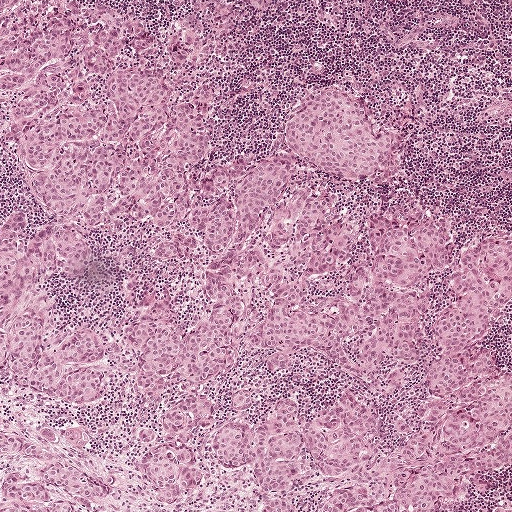
This is a crop of a whole-slide image: an H&E-stained breast-cancer sentinel lymph node section at roughly 5× magnification (the crop spans about 1 mm).
Metastatic tumour is annotated in this field.
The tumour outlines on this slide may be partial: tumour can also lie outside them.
Outlines of two tumour regions, largest first (closed clockwise paths, crop pixels): region 1: (0, 0), (99, 0), (152, 25), (207, 21), (224, 72), (204, 92), (215, 108), (201, 178), (286, 143), (300, 100), (348, 91), (391, 138), (408, 195), (454, 229), (433, 301), (468, 243), (511, 236), (497, 335), (511, 354), (511, 468), (447, 511), (0, 511); region 2: (511, 497), (511, 511), (488, 511), (498, 506), (504, 500).
The annotated tumour makes up about 80% of the crop.